This is a crop of a whole-slide image: an H&E-stained breast-cancer sentinel lymph node section at roughly 20× magnification (the crop spans about 0.23 mm).
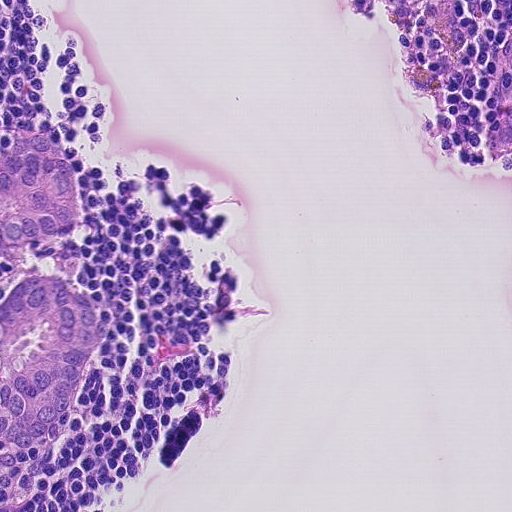
Tumour region outline (a closed clockwise path, crop pixels): (0, 127), (32, 129), (68, 145), (91, 218), (78, 238), (84, 257), (77, 278), (108, 302), (108, 340), (52, 478), (31, 509), (0, 511).
About 10% of the image area is annotated as tumour.